Question: 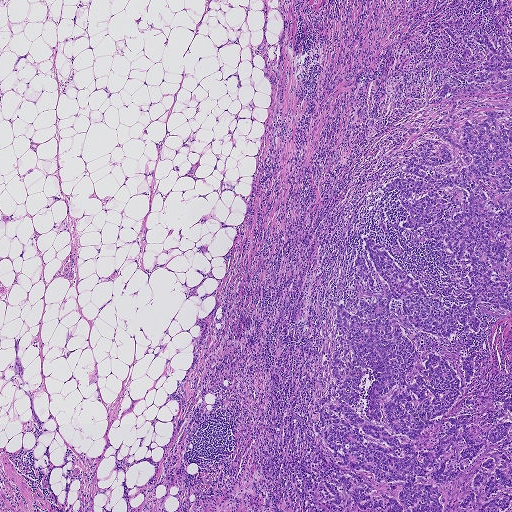
A 1.9-mm field of an H&E-stained sentinel lymph node from a breast-cancer patient (whole-slide image), shown at about 2.5×.
Roughly what share of this field is metastatic tumour?

Choices:
 (A) about 5% or less
 (B) about 50% or more
 (C) about 25% to 45%
 (D) about 10% to 20%
 (E) none: no tumour is outlined

Answer: (C) about 25% to 45%
About 25% of the field is tumour.
Tumour region outline (a closed clockwise path, crop pixels): (472, 0), (511, 0), (511, 511), (324, 511), (300, 481), (334, 468), (307, 412), (364, 241), (447, 307), (472, 296), (448, 274), (462, 266), (419, 244), (381, 192), (436, 135), (426, 129), (483, 109), (428, 99), (464, 46), (441, 24).